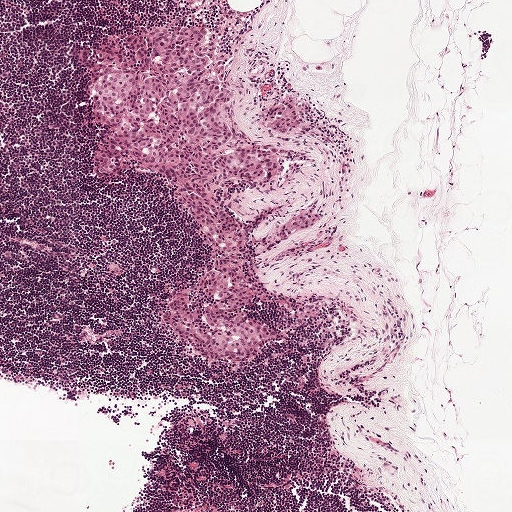
H&E-stained section of a sentinel lymph node (breast cancer), from a whole-slide image, viewed at about 5×: the field is about 1 mm across.
Question: Does this lymph node field contain metastatic tumour?
Answer: Yes.
Outlines of three tumour regions, largest first (closed clockwise paths, crop pixels): region 1: (166, 24), (196, 28), (234, 91), (235, 131), (280, 163), (268, 179), (223, 184), (256, 286), (244, 312), (273, 334), (247, 362), (223, 367), (161, 328), (169, 300), (210, 266), (164, 181), (92, 176), (106, 132), (86, 85); region 2: (286, 97), (293, 102), (304, 114), (304, 121), (300, 127), (277, 135), (266, 129), (263, 118), (268, 107); region 3: (314, 204), (321, 218), (293, 240), (278, 241), (275, 234), (279, 224), (299, 210).
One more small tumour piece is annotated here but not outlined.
About 15% of this field is tumour.